Image:
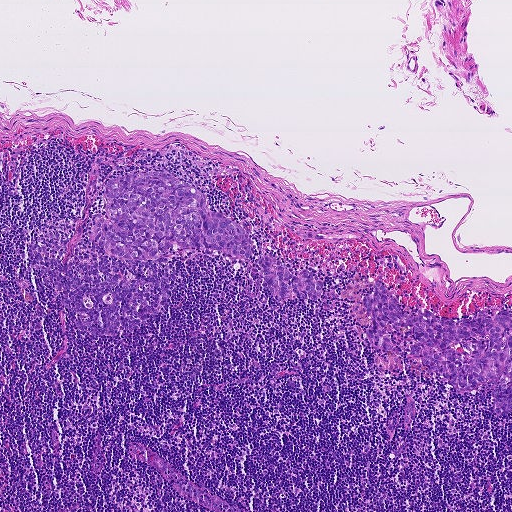
A 0.93-mm field of an H&E-stained sentinel lymph node from a breast-cancer patient (whole-slide image), shown at about 5×.
Question:
Trace the edge of each tumour region in this crop, as (x, y) pixel points.
Answer:
Boundaries of two metastatic tumour regions, simplified and listed clockwise, largest first: region 1: (160, 171), (199, 189), (210, 212), (242, 227), (250, 256), (273, 257), (295, 275), (311, 270), (323, 286), (316, 300), (280, 300), (250, 257), (236, 262), (180, 246), (158, 259), (129, 260), (90, 238), (110, 178); region 2: (376, 279), (384, 283), (399, 308), (416, 318), (417, 308), (422, 308), (458, 321), (483, 313), (494, 319), (498, 311), (507, 310), (511, 313), (511, 411), (501, 415), (493, 410), (492, 392), (500, 376), (457, 389), (443, 372), (425, 371), (427, 367), (422, 360), (410, 354), (412, 342), (408, 329), (388, 320), (385, 323), (391, 344), (389, 352), (376, 349), (366, 335), (371, 314), (363, 298), (375, 293).
Tumour covers about 10% of the frame.